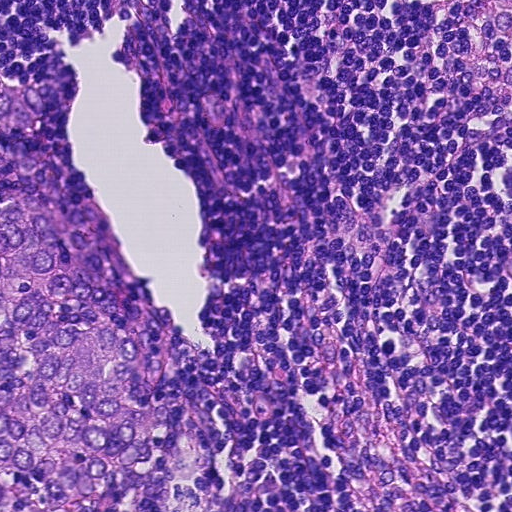
H&E-stained section of a sentinel lymph node (breast cancer), from a whole-slide image, viewed at about 20×: the field is about 0.23 mm across.
The outlined metastatic tumour's edge, as a closed clockwise path of 12 points: (0, 72), (30, 80), (62, 72), (78, 85), (66, 116), (72, 148), (129, 265), (173, 312), (184, 374), (210, 394), (213, 511), (0, 511).
About 25% of this field is tumour.